This is a crop of a whole-slide image: an H&E-stained breast-cancer sentinel lymph node section at roughly 20× magnification (the crop spans about 0.26 mm).
Question: 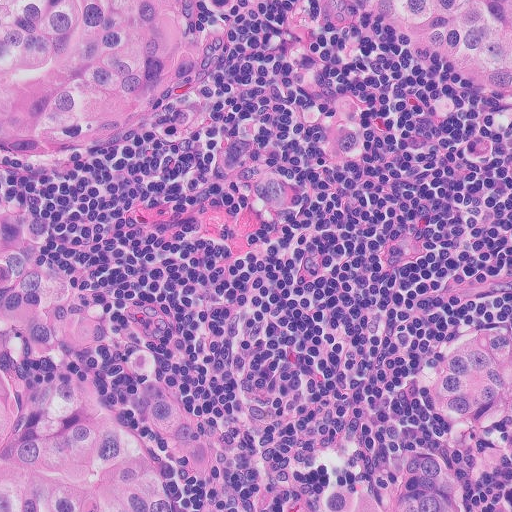
Estimate the proportion of this field that is metastatic tumour.

Choices:
 (A) about 5% or less
 (B) about 10% to 20%
 (C) about 25% to 45%
 (D) about 50% or more
 (E) none: no tumour is outlined

Answer: (D) about 50% or more
About 50% of the field is tumour.
Boundaries of three metastatic tumour regions, simplified and listed clockwise, largest first: region 1: (0, 244), (63, 248), (177, 444), (286, 466), (372, 392), (440, 305), (511, 279), (511, 511), (0, 511); region 2: (0, 0), (249, 0), (188, 93), (82, 155), (0, 151); region 3: (271, 0), (511, 0), (511, 221), (482, 178), (389, 118), (280, 120), (362, 9).